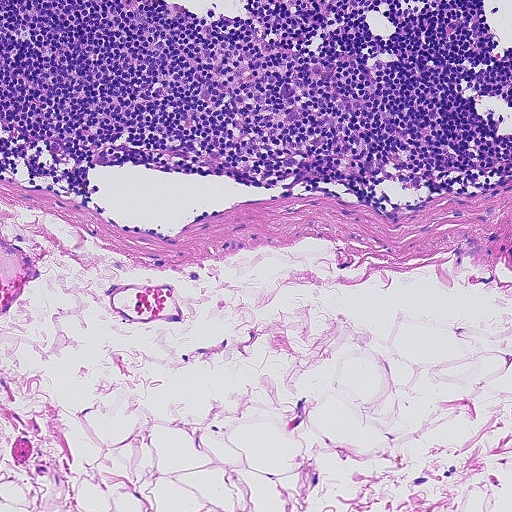
This is a crop of a whole-slide image: an H&E-stained breast-cancer sentinel lymph node section at roughly 10× magnification (the crop spans about 0.46 mm).